Lymph node section stained with H&E, from a whole-slide image of a breast-cancer sentinel node. Magnification about 5×, about 1 mm across the frame.
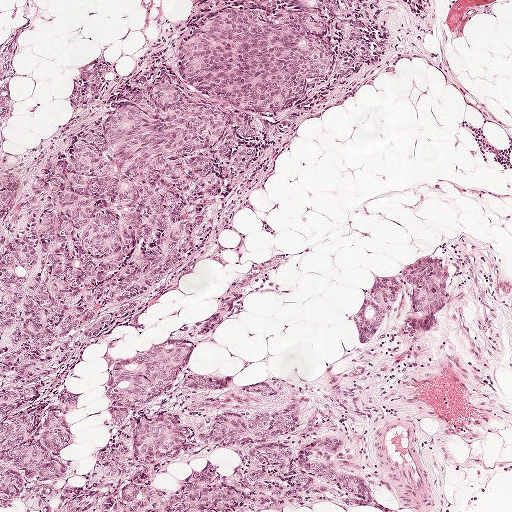
Metastatic tumour is annotated in this field.
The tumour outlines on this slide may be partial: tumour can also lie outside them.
The outlined metastatic tumour's edge, as a closed clockwise path of 18 points: (186, 0), (450, 0), (442, 57), (303, 145), (228, 252), (212, 294), (212, 318), (292, 316), (413, 254), (452, 260), (450, 321), (397, 393), (389, 497), (365, 510), (0, 511), (7, 25), (60, 14), (90, 38).
The annotated tumour makes up about 70% of the crop.